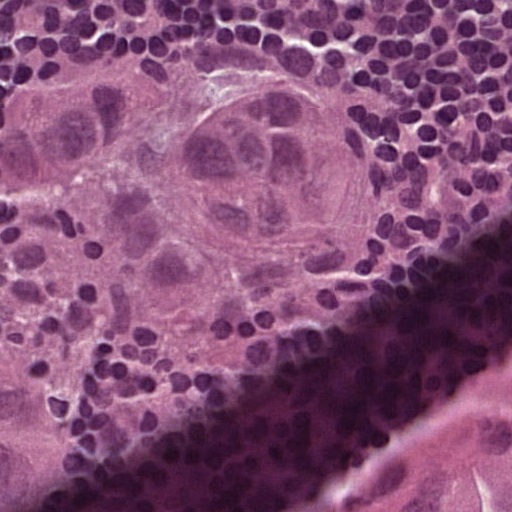
A 0.12-mm field of an H&E-stained sentinel lymph node from a breast-cancer patient (whole-slide image), shown at about 40×.
Boundaries of two metastatic tumour regions, simplified and listed clockwise, largest first: region 1: (139, 61), (257, 70), (315, 107), (362, 205), (323, 259), (257, 331), (91, 357), (62, 511), (0, 511), (0, 109); region 2: (511, 378), (511, 511), (371, 511), (414, 440).
Tumour covers about 40% of the frame.